A 1-mm field of an H&E-stained sentinel lymph node from a breast-cancer patient (whole-slide image), shown at about 5×.
Image:
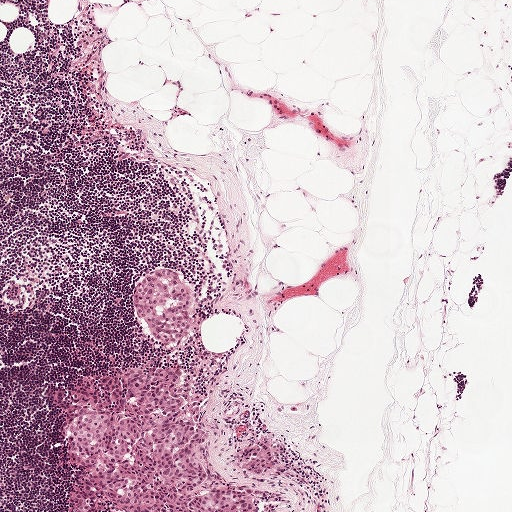
Question:
Trace the edge of each tumour region in this crop, as (x, y) pixel points.
Answer:
Three metastatic tumour regions, each outlined as a closed clockwise path in crop pixels (x, y), largest first: region 1: (141, 365), (170, 370), (209, 432), (201, 453), (207, 466), (222, 486), (251, 499), (255, 511), (66, 511), (70, 487), (81, 473), (77, 462), (66, 456), (61, 426), (73, 403), (83, 394), (102, 395), (106, 381); region 2: (159, 268), (165, 270), (182, 277), (189, 287), (195, 302), (195, 310), (187, 337), (181, 343), (172, 346), (157, 345), (139, 323), (133, 308), (132, 293), (139, 279); region 3: (260, 438), (268, 442), (279, 455), (279, 462), (275, 468), (252, 476), (242, 470), (238, 459), (243, 448).
About 10% of this field is tumour.